H&E-stained section of a sentinel lymph node (breast cancer), from a whole-slide image, viewed at about 20×: the field is about 0.23 mm across.
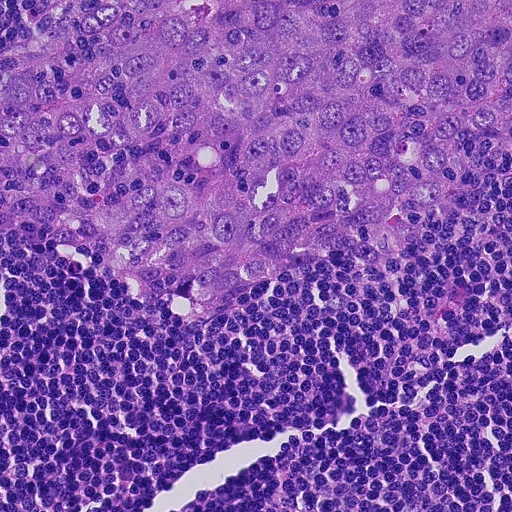
Tumour region outline (a closed clockwise path, crop pixels): (47, 0), (511, 0), (511, 171), (430, 257), (382, 254), (288, 279), (216, 331), (169, 316), (81, 267), (0, 256), (0, 46).
The annotated tumour makes up about 50% of the crop.